Image:
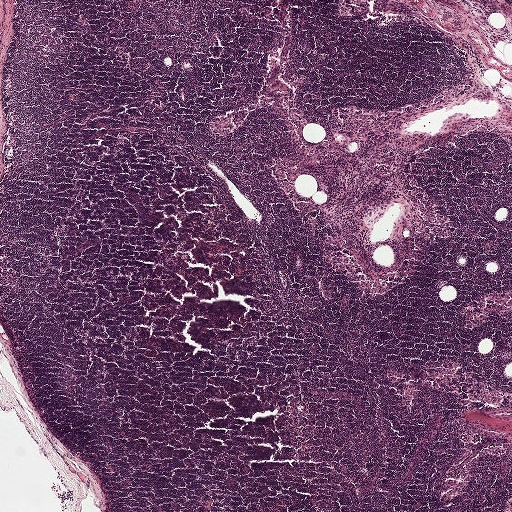
Lymph node section stained with H&E, from a whole-slide image of a breast-cancer sentinel node. Magnification about 2.5×, about 2.0 mm across the frame.
Question:
Is there metastatic carcinoma in this field?
Answer:
No, this field holds no outlined metastasis.